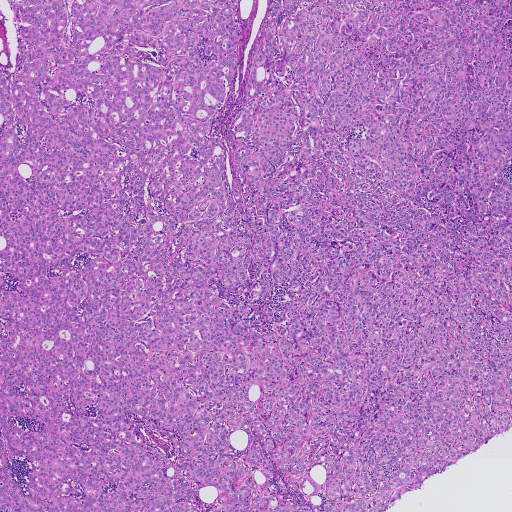
H&E-stained section of a sentinel lymph node (breast cancer), from a whole-slide image, viewed at about 2.5×: the field is about 1.9 mm across.
One metastatic tumour region; its boundary, reduced to 14 corners and listed clockwise: (0, 0), (232, 0), (243, 35), (237, 77), (211, 134), (227, 148), (231, 190), (240, 141), (232, 124), (272, 0), (511, 0), (511, 427), (384, 511), (0, 511).
Tumour covers about 95% of the frame.